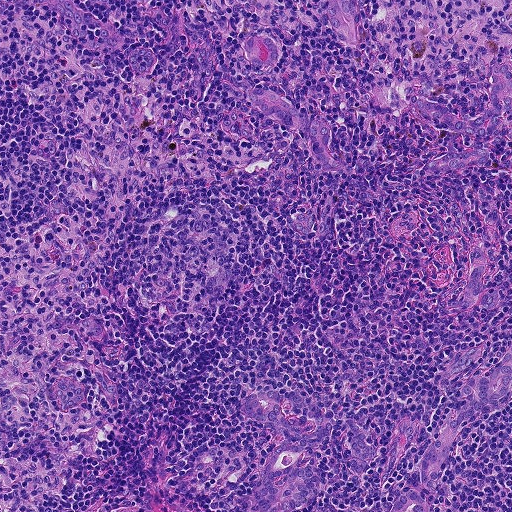
H&E-stained section of a sentinel lymph node (breast cancer), from a whole-slide image, viewed at about 10×: the field is about 0.46 mm across.
The eight largest tumour regions' boundaries, simplified and listed clockwise, largest first: region 1: (270, 390), (299, 395), (330, 420), (333, 429), (328, 437), (310, 446), (319, 474), (318, 484), (301, 507), (292, 511), (262, 511), (258, 507), (254, 498), (258, 478), (264, 459), (270, 451), (280, 444), (283, 435), (278, 427), (241, 413), (237, 404), (243, 396); region 2: (511, 341), (511, 392), (506, 400), (482, 410), (462, 427), (434, 486), (427, 511), (390, 511), (407, 487), (419, 484), (418, 465), (447, 421), (456, 412), (461, 400), (456, 398), (462, 386), (472, 377), (485, 377); region 3: (494, 62), (508, 66), (511, 74), (511, 112), (502, 110), (501, 125), (511, 126), (511, 140), (505, 138), (499, 144), (495, 144), (492, 136), (475, 138), (430, 126), (416, 107), (416, 98), (440, 104), (460, 118), (479, 116), (488, 104), (491, 85), (490, 66); region 4: (249, 89), (264, 89), (272, 92), (300, 112), (304, 119), (303, 126), (296, 130), (290, 130), (250, 104), (247, 96); region 5: (480, 246), (484, 250), (486, 269), (481, 281), (486, 288), (479, 294), (476, 306), (470, 308), (446, 306), (444, 302), (462, 294), (468, 284), (471, 264), (468, 258), (469, 252); region 6: (346, 418), (361, 430), (374, 452), (365, 476), (352, 476), (344, 467), (350, 460), (352, 442); region 7: (331, 0), (347, 0), (352, 3), (356, 10), (352, 24), (353, 38), (349, 44), (332, 30), (325, 17), (325, 9); region 8: (316, 119), (323, 120), (328, 127), (330, 149), (344, 166), (332, 173), (324, 172), (322, 165), (311, 146), (308, 130), (309, 123).
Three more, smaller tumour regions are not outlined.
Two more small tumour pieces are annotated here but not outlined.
About 10% of this field is tumour.